Lymph node section stained with H&E, from a whole-slide image of a breast-cancer sentinel node. Magnification about 10×, about 0.5 mm across the frame.
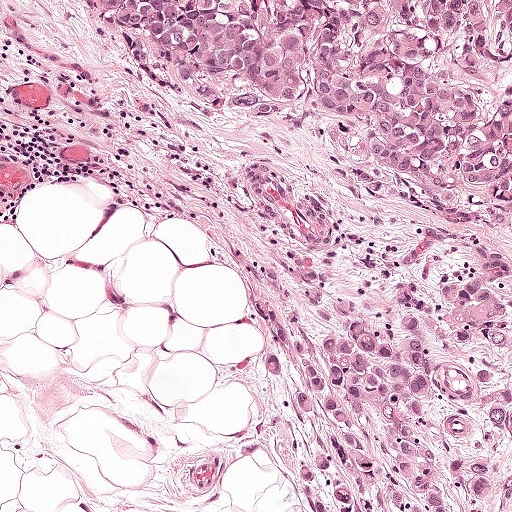
One metastatic tumour region; its boundary, reduced to 7 corners and listed clockwise: (511, 0), (511, 511), (296, 511), (279, 411), (186, 136), (148, 94), (2, 4).
Tumour covers about 60% of the frame.